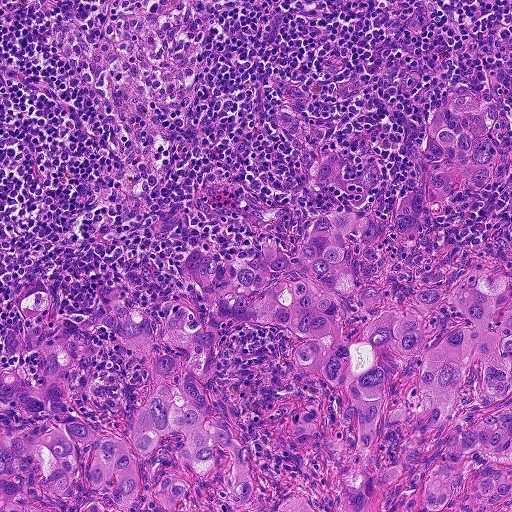
Lymph node section stained with H&E, from a whole-slide image of a breast-cancer sentinel node. Magnification about 10×, about 0.46 mm across the frame.
Metastatic tumour is annotated in this field.
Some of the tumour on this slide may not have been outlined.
Outlines of three tumour regions, largest first (closed clockwise paths, crop pixels): region 1: (344, 208), (380, 226), (404, 284), (444, 288), (511, 259), (511, 511), (342, 511), (346, 479), (325, 425), (305, 441), (292, 423), (314, 408), (342, 425), (343, 397), (292, 362), (300, 338), (220, 319), (185, 258), (193, 246), (250, 258), (270, 238), (291, 253); region 2: (43, 280), (62, 299), (50, 328), (100, 284), (159, 324), (194, 304), (218, 342), (213, 412), (254, 446), (264, 498), (306, 493), (317, 509), (0, 511), (0, 429), (59, 419), (0, 395), (0, 372), (42, 380), (46, 366), (39, 350), (0, 344), (0, 312), (33, 326), (25, 299); region 3: (451, 88), (479, 90), (489, 98), (497, 110), (497, 136), (511, 139), (511, 167), (510, 161), (481, 190), (454, 192), (416, 231), (402, 233), (396, 222), (415, 173), (414, 146), (426, 120).
The annotated tumour makes up about 45% of the crop.